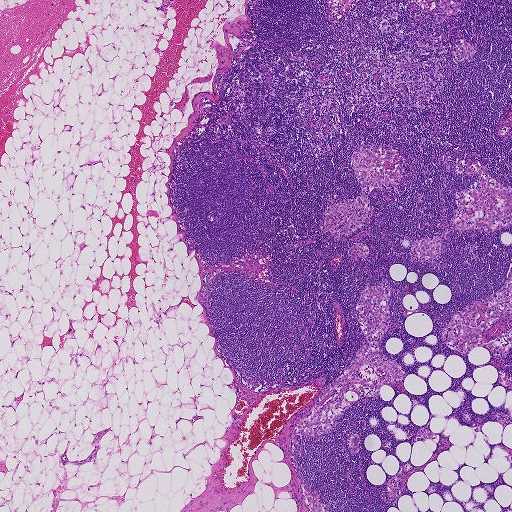
This is a crop of a whole-slide image: an H&E-stained breast-cancer sentinel lymph node section at roughly 2.5× magnification (the crop spans about 1.9 mm).
Question: Is any metastatic breast cancer visible in this crop?
Answer: No: no metastatic tumour is outlined anywhere in this field.